Question: 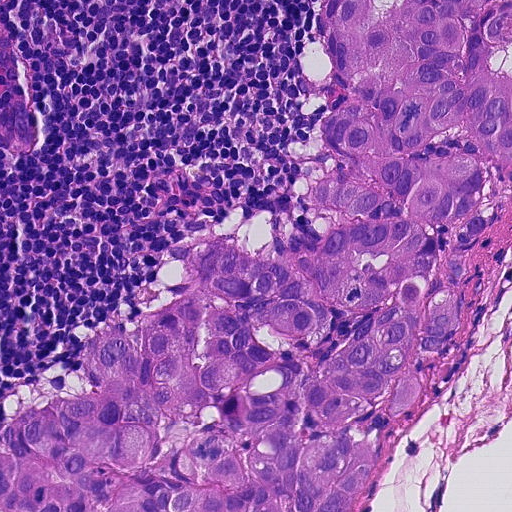
A 0.23-mm field of an H&E-stained sentinel lymph node from a breast-cancer patient (whole-slide image), shown at about 20×.
Roughly what share of this field is metastatic tumour?

Choices:
 (A) none: no tumour is outlined
 (B) about 5% or less
 (C) about 10% to 20%
 (D) about 25% to 45%
 (E) about 50% or more

Answer: (E) about 50% or more
About 55% of the field is tumour.
One metastatic tumour region; its boundary, reduced to 24 corners and listed clockwise: (511, 0), (511, 173), (490, 170), (442, 260), (462, 326), (450, 360), (355, 511), (0, 511), (9, 394), (57, 362), (77, 368), (91, 340), (128, 323), (168, 246), (246, 200), (252, 218), (291, 221), (304, 200), (286, 150), (329, 108), (303, 83), (300, 48), (316, 38), (318, 1).